Question: 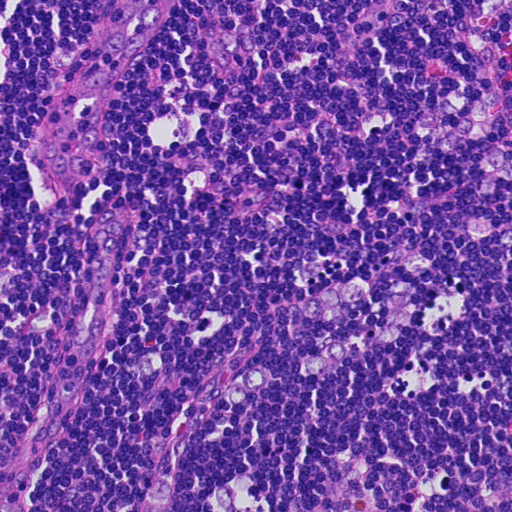
A 0.23-mm field of an H&E-stained sentinel lymph node from a breast-cancer patient (whole-slide image), shown at about 20×.
Estimate the proportion of this field that is metastatic tumour.

Choices:
 (A) about 10% to 20%
 (B) about 5% or less
 (C) about 25% to 45%
 (D) about 50% or more
 (E) none: no tumour is outlined

Answer: (B) about 5% or less
About 5% of the field is tumour.
Boundaries of two metastatic tumour regions, simplified and listed clockwise, largest first: region 1: (338, 277), (368, 278), (396, 285), (421, 297), (412, 324), (394, 346), (366, 350), (342, 366), (307, 376), (300, 362), (322, 344), (374, 326), (379, 298), (332, 320), (304, 322), (300, 311), (310, 285); region 2: (511, 63), (511, 178), (490, 172), (466, 156), (448, 134), (440, 108), (478, 93), (500, 77).
Question: 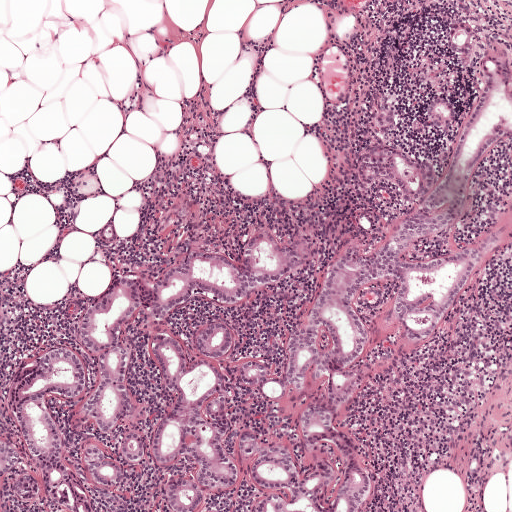
A 1-mm field of an H&E-stained sentinel lymph node from a breast-cancer patient (whole-slide image), shown at about 5×.
Estimate the proportion of this field that is metastatic tumour.

Choices:
 (A) about 5% or less
 (B) about 50% or more
 (C) about 10% to 20%
 (D) about 25% to 45%
 (E) none: no tumour is outlined

Answer: (D) about 25% to 45%
About 45% of the field is tumour.
Outlines of two tumour regions, largest first (closed clockwise paths, crop pixels): region 1: (452, 12), (511, 50), (511, 249), (368, 379), (384, 494), (0, 511), (17, 367), (118, 273), (278, 234), (293, 282), (232, 339), (291, 329), (329, 242), (389, 215), (354, 104), (380, 89), (382, 121), (436, 144); region 2: (108, 222), (116, 222), (119, 232), (117, 244), (106, 244), (97, 238), (100, 228).
Question: 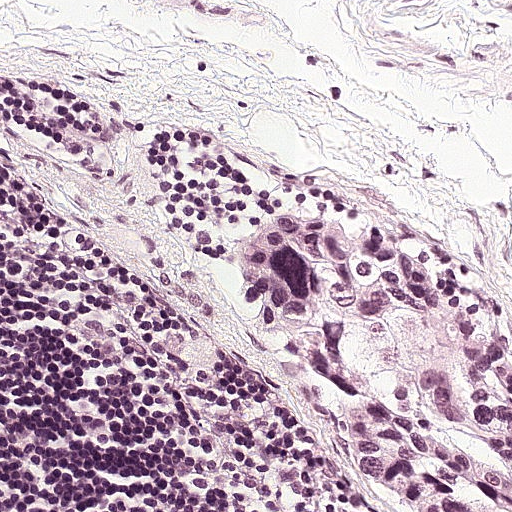
H&E-stained section of a sentinel lymph node (breast cancer), from a whole-slide image, viewed at about 20×: the field is about 0.25 mm across.
Estimate the proportion of this field that is metastatic tumour.

Choices:
 (A) about 10% to 20%
 (B) about 5% or less
 (C) none: no tumour is outlined
 (D) about 50% or more
 (E) about 25% to 45%

Answer: (A) about 10% to 20%
About 20% of the field is tumour.
The outlined metastatic tumour's edge, as a closed clockwise path of 14 points: (274, 211), (305, 212), (429, 260), (511, 337), (511, 511), (404, 511), (390, 502), (346, 437), (333, 399), (298, 376), (271, 338), (255, 290), (237, 269), (237, 248).
Question: 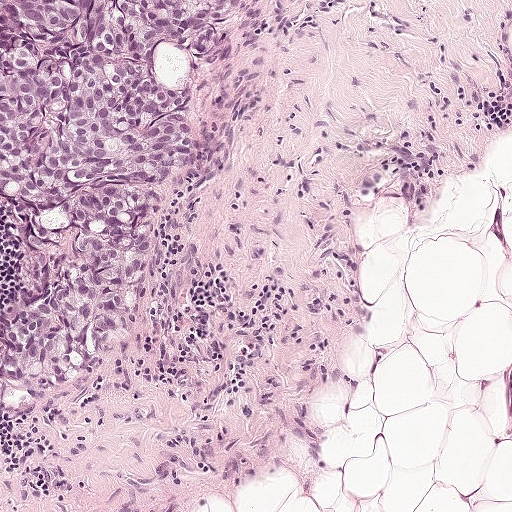
H&E-stained section of a sentinel lymph node (breast cancer), from a whole-slide image, viewed at about 10×: the field is about 0.5 mm across.
Estimate the proportion of this field that is metastatic tumour.

Choices:
 (A) about 50% or more
 (B) none: no tumour is outlined
 (C) about 5% or less
 (D) about 25% to 45%
 (E) about 10% to 20%

Answer: (D) about 25% to 45%
About 25% of the field is tumour.
The outlined metastatic tumour's edge, as a closed clockwise path of 12 points: (0, 0), (256, 0), (213, 58), (171, 48), (155, 60), (193, 147), (137, 326), (77, 384), (0, 426), (0, 316), (24, 270), (0, 201).